Lymph node section stained with H&E, from a whole-slide image of a breast-cancer sentinel node. Magnification about 2.5×, about 1.9 mm across the frame.
Question: 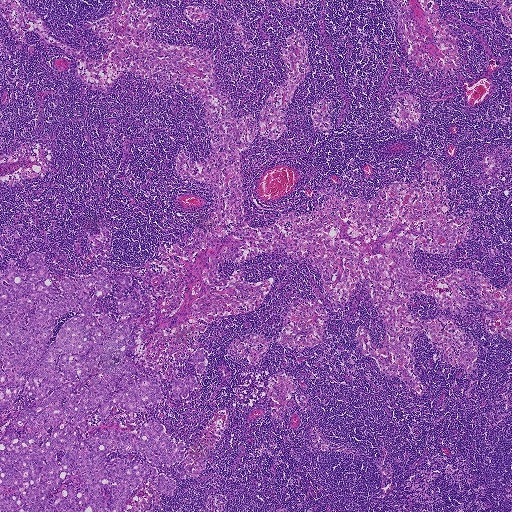
Estimate the proportion of this field that is metastatic tumour.

Choices:
 (A) about 50% or more
 (B) about 25% to 45%
 (C) about 5% or less
 (D) about 10% to 20%
 (E) none: no tumour is outlined

Answer: (D) about 10% to 20%
About 15% of the field is tumour.
The outlined metastatic tumour's edge, as a closed clockwise path of 23 points: (42, 253), (60, 295), (65, 274), (129, 275), (92, 306), (116, 321), (114, 291), (140, 296), (132, 382), (153, 376), (171, 391), (208, 349), (187, 398), (162, 394), (134, 413), (186, 446), (156, 466), (176, 486), (160, 510), (0, 511), (0, 271), (14, 258), (20, 269).